Image:
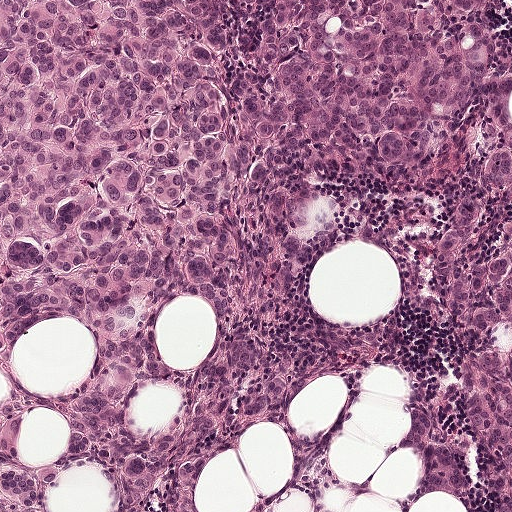
Lymph node section stained with H&E, from a whole-slide image of a breast-cancer sentinel node. Magnification about 10×, about 0.5 mm across the frame.
Question:
Which parts of this field are metastatic tumour?
Answer:
The outlined metastatic tumour's edge, as a closed clockwise path of 20 points: (0, 0), (511, 0), (511, 511), (472, 511), (446, 491), (407, 508), (425, 471), (395, 449), (408, 384), (375, 371), (315, 384), (240, 438), (205, 476), (199, 511), (110, 511), (114, 488), (93, 466), (55, 484), (44, 511), (0, 511).
The outline encloses five non-tumour holes totalling about 10% of the region's area.
About 85% of this field is tumour.